Question: 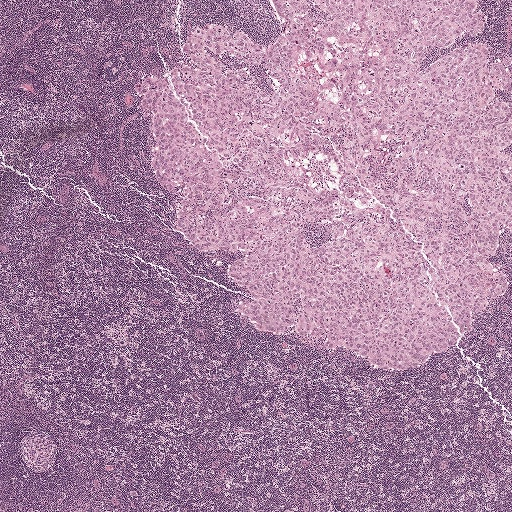
A 2.0-mm field of an H&E-stained sentinel lymph node from a breast-cancer patient (whole-slide image), shown at about 2.5×.
What fraction of the image area is metastatic tumour?

Choices:
 (A) none: no tumour is outlined
 (B) about 5% or less
 (C) about 25% to 45%
 (D) about 10% to 20%
 (E) about 50% or more

Answer: (C) about 25% to 45%
About 40% of the field is tumour.
One metastatic tumour region; its boundary, reduced to 23 corners and listed clockwise: (271, 0), (470, 0), (480, 33), (421, 70), (476, 42), (488, 69), (510, 63), (493, 99), (511, 115), (511, 232), (488, 258), (508, 286), (405, 372), (264, 335), (236, 307), (240, 255), (171, 229), (184, 186), (154, 182), (139, 99), (188, 68), (198, 26), (276, 41).